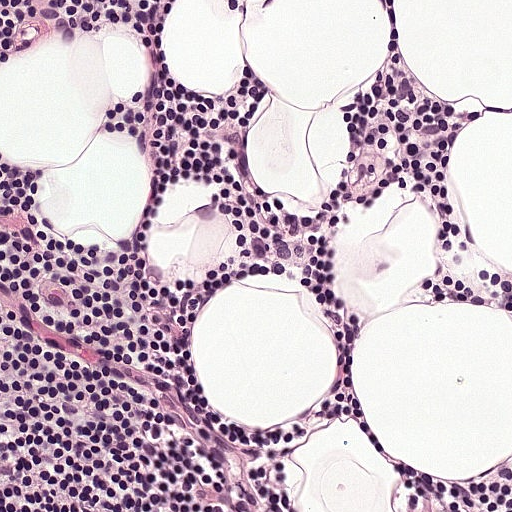
Lymph node section stained with H&E, from a whole-slide image of a breast-cancer sentinel node. Magnification about 20×, about 0.25 mm across the frame.